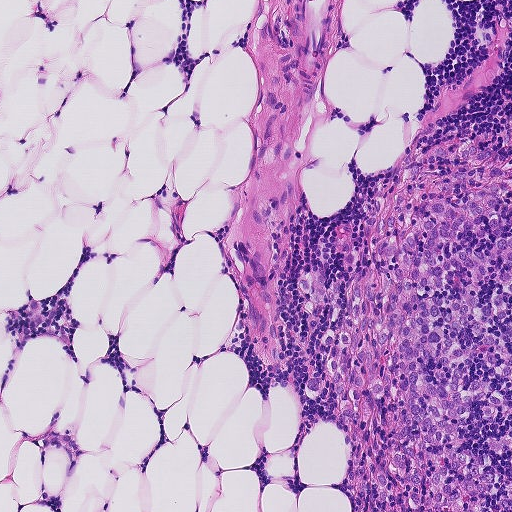
This is a crop of a whole-slide image: an H&E-stained breast-cancer sentinel lymph node section at roughly 10× magnification (the crop spans about 0.46 mm).
Question: Is there metastatic carcinoma in this field?
Answer: Yes.
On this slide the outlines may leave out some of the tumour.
Metastatic tumour outline, simplified to 23 points and listed clockwise in crop pixels (x, y): (296, 54), (316, 98), (278, 274), (298, 337), (314, 336), (315, 321), (299, 276), (311, 266), (332, 282), (356, 259), (363, 211), (390, 168), (448, 134), (511, 129), (511, 511), (354, 511), (336, 490), (344, 442), (254, 338), (232, 233), (254, 152), (251, 118), (270, 70).
About 30% of the image area is annotated as tumour.